Lymph node section stained with H&E, from a whole-slide image of a breast-cancer sentinel node. Magnification about 20×, about 0.25 mm across the frame.
Image:
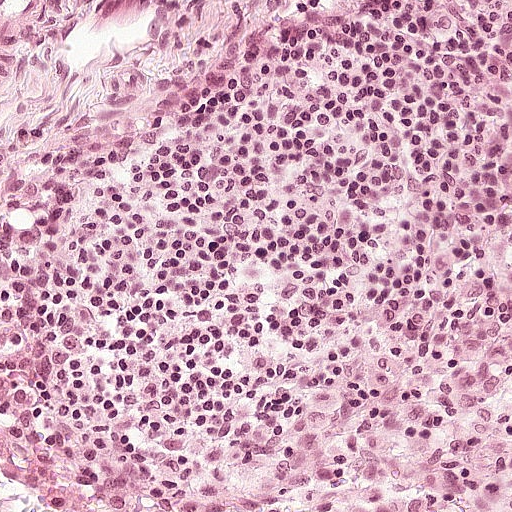
Question:
Is any metastatic breast cancer visible in this crop?
Answer:
No, this field holds no outlined metastasis.